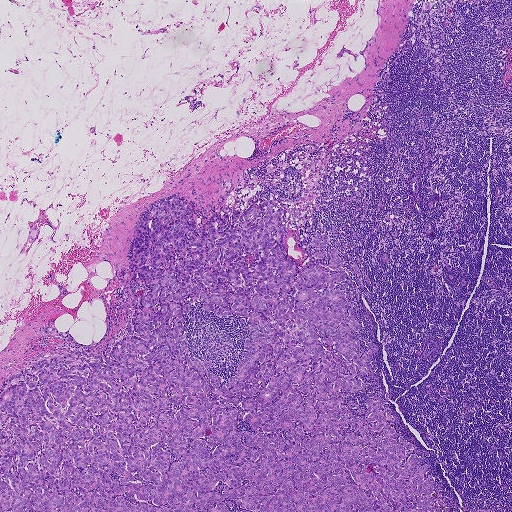
A 1.9-mm field of an H&E-stained sentinel lymph node from a breast-cancer patient (whole-slide image), shown at about 2.5×.
The outlined metastatic tumour's edge, as a closed clockwise path of 19 points: (272, 199), (301, 265), (326, 266), (310, 240), (329, 235), (373, 376), (343, 398), (368, 410), (379, 390), (394, 438), (434, 452), (451, 511), (0, 511), (0, 389), (129, 334), (134, 229), (155, 205), (193, 203), (206, 228).
About 35% of the image area is annotated as tumour.